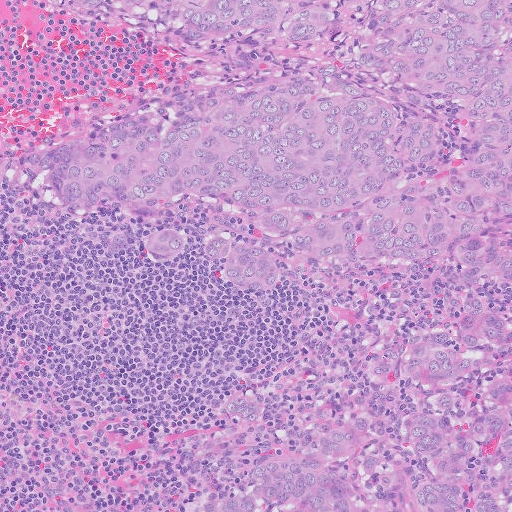
Lymph node section stained with H&E, from a whole-slide image of a breast-cancer sentinel node. Magnification about 10×, about 0.51 mm across the frame.
The outlined metastatic tumour's edge, as a closed clockwise path of 22 points: (58, 0), (511, 0), (511, 511), (205, 511), (261, 441), (225, 404), (258, 402), (285, 459), (300, 452), (372, 374), (394, 279), (263, 300), (196, 285), (138, 250), (137, 214), (106, 223), (43, 198), (20, 174), (37, 143), (99, 112), (235, 88), (246, 54).
Tumour covers about 60% of the frame.